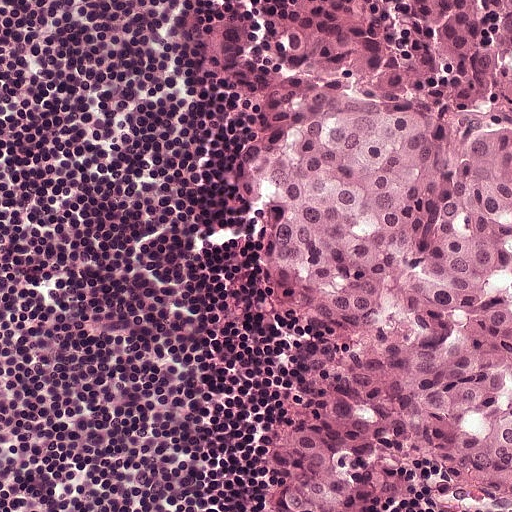
This is a crop of a whole-slide image: an H&E-stained breast-cancer sentinel lymph node section at roughly 20× magnification (the crop spans about 0.25 mm).
One metastatic tumour region; its boundary, reduced to 13 corners and listed clockwise: (409, 0), (511, 0), (511, 511), (259, 511), (274, 406), (317, 348), (302, 306), (255, 283), (234, 226), (238, 161), (284, 68), (325, 33), (400, 36).
About 45% of this field is tumour.